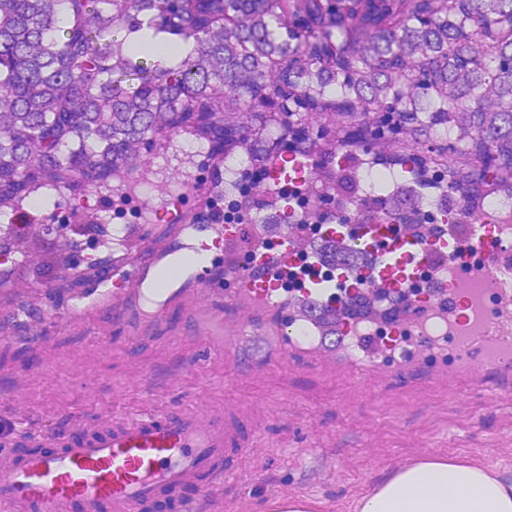
Lymph node section stained with H&E, from a whole-slide image of a breast-cancer sentinel node. Magnification about 20×, about 0.23 mm across the frame.
Two metastatic tumour regions, each outlined as a closed clockwise path in crop pixels (x, y), largest first: region 1: (0, 0), (511, 0), (511, 232), (500, 240), (361, 216), (334, 206), (298, 159), (210, 146), (197, 132), (144, 150), (105, 188), (0, 203); region 2: (334, 234), (362, 245), (377, 268), (364, 292), (376, 312), (362, 321), (316, 324), (298, 304), (310, 293), (318, 303), (346, 305), (352, 278), (343, 274), (321, 270), (315, 256).
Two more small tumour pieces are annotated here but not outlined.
About 40% of this field is tumour.